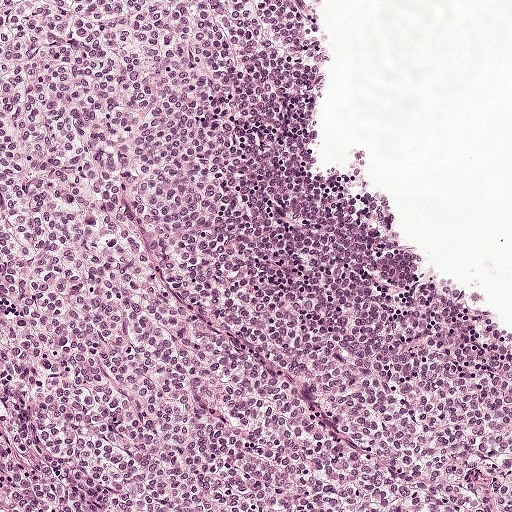
A 0.5-mm field of an H&E-stained sentinel lymph node from a breast-cancer patient (whole-slide image), shown at about 10×.
This field holds annotated metastatic tumour.
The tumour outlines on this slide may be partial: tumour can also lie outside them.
The outlined metastatic tumour's edge, as a closed clockwise path of 8 points: (0, 0), (307, 0), (302, 139), (314, 168), (427, 286), (508, 338), (511, 511), (0, 511).
The annotated tumour makes up about 80% of the crop.